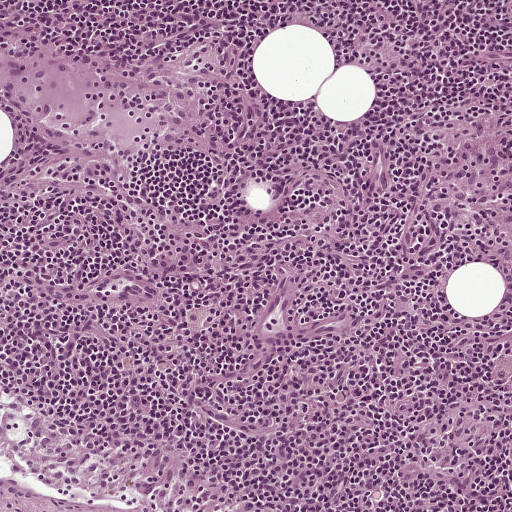
H&E-stained section of a sentinel lymph node (breast cancer), from a whole-slide image, viewed at about 10×: the field is about 0.5 mm across.